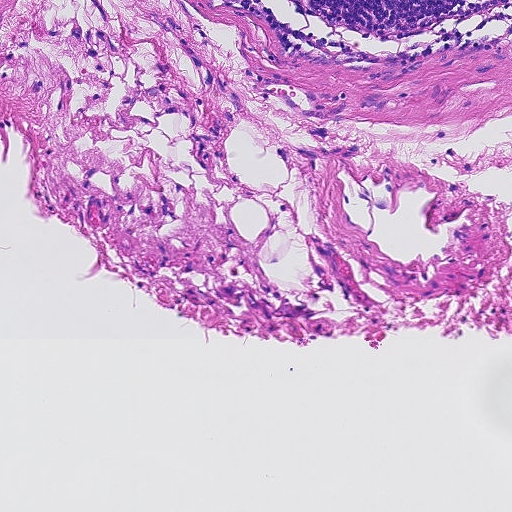
A 0.46-mm field of an H&E-stained sentinel lymph node from a breast-cancer patient (whole-slide image), shown at about 10×.
Question: Is any metastatic breast cancer visible in this crop?
Answer: No: no metastatic tumour is outlined anywhere in this field.